Question: 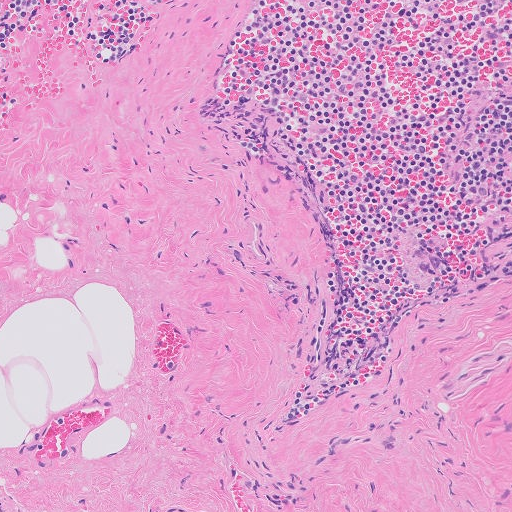
Which magnification is this H&E lymph node field most likely shown at?

Choices:
 (A) about 20×
 (B) about 10×
 (C) about 2.5×
 (D) about 40×
 (E) about 5×

Answer: (B) about 10×
H&E-stained section of a sentinel lymph node (breast cancer), from a whole-slide image, viewed at about 10×: the field is about 0.51 mm across.